Image:
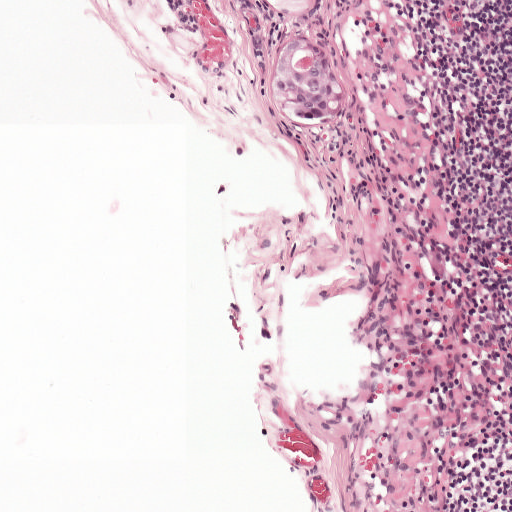
H&E-stained section of a sentinel lymph node (breast cancer), from a whole-slide image, viewed at about 10×: the field is about 0.5 mm across.
Question:
Trace the edge of each tumour region in this crop, as (x, y) pixel points.
Answer:
Tumour region outline (a closed clockwise path, crop pixels): (296, 34), (308, 36), (342, 54), (352, 90), (332, 122), (294, 130), (268, 103), (271, 64).
Under 5% of the image area is annotated as tumour.